Image:
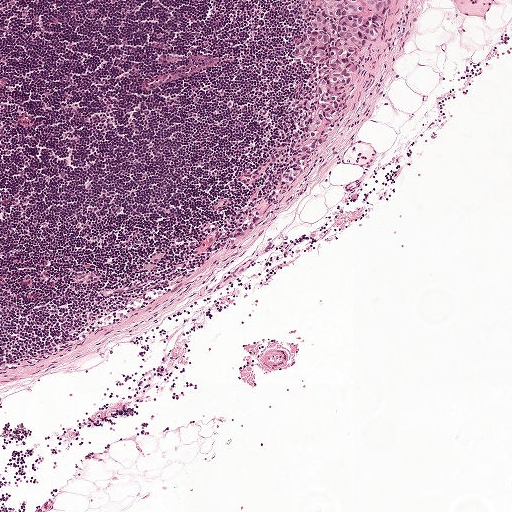
A 1-mm field of an H&E-stained sentinel lymph node from a breast-cancer patient (whole-slide image), shown at about 5×.
Question:
Trace the edge of each tumour region in this crop, as (x, y) pixel points.
Answer:
Tumour region outline (a closed clockwise path, crop pixels): (292, 0), (389, 0), (380, 24), (356, 60), (347, 103), (325, 148), (309, 164), (294, 188), (288, 193), (280, 193), (275, 190), (314, 111), (323, 78), (319, 69), (307, 64), (300, 54), (297, 42), (305, 20), (301, 8).
Tumour covers about 5% of the frame.